Question: 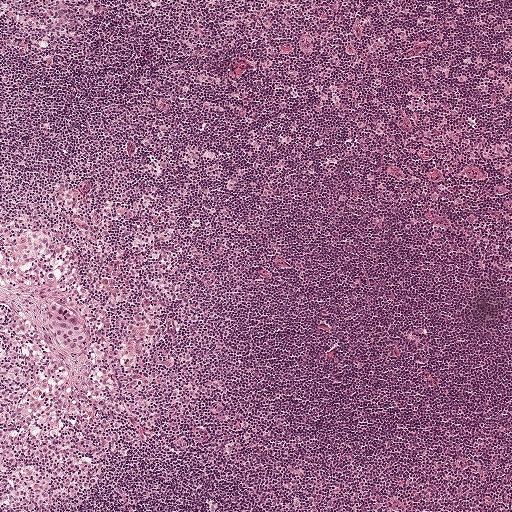
A 1-mm field of an H&E-stained sentinel lymph node from a breast-cancer patient (whole-slide image), shown at about 5×.
Roughly what share of this field is metastatic tumour?

Choices:
 (A) about 50% or more
 (B) about 25% to 45%
 (C) none: no tumour is outlined
 (D) about 5% or less
 (E) about 10% to 20%

Answer: (D) about 5% or less
Under 5% of the field is tumour.
Metastatic tumour outline, simplified to 11 points and listed clockwise in crop pixels (x, y): (47, 300), (59, 302), (83, 320), (87, 329), (87, 339), (82, 356), (70, 358), (56, 349), (54, 342), (40, 320), (43, 305).